Question: 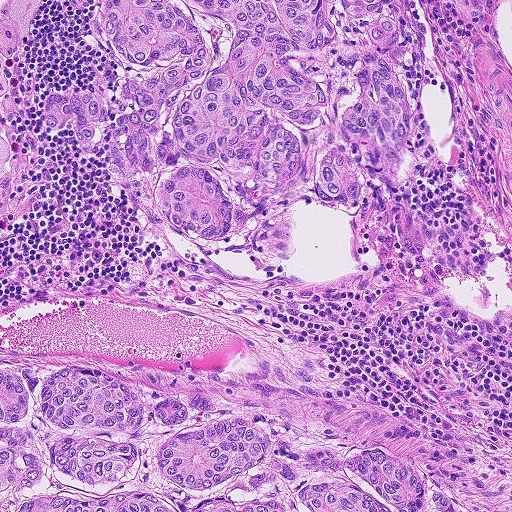
This is a crop of a whole-slide image: an H&E-stained breast-cancer sentinel lymph node section at roughly 10× magnification (the crop spans about 0.46 mm).
Roughly what share of this field is metastatic tumour?

Choices:
 (A) about 10% to 20%
 (B) none: no tumour is outlined
 (C) about 25% to 45%
 (D) about 5% or less
 (E) about 50% or more

Answer: (C) about 25% to 45%
About 45% of the field is tumour.
Outlines of two tumour regions, largest first (closed clockwise paths, crop pixels): region 1: (392, 0), (396, 60), (416, 99), (410, 186), (388, 185), (355, 214), (312, 201), (292, 210), (280, 272), (246, 250), (200, 250), (162, 232), (116, 180), (109, 141), (92, 155), (72, 141), (72, 123), (58, 131), (41, 123), (52, 93), (105, 98), (124, 86), (92, 26), (93, 4); region 2: (22, 364), (42, 376), (81, 364), (120, 376), (152, 404), (188, 403), (203, 392), (296, 426), (294, 448), (346, 453), (364, 444), (409, 459), (458, 508), (0, 511), (0, 367).